Image:
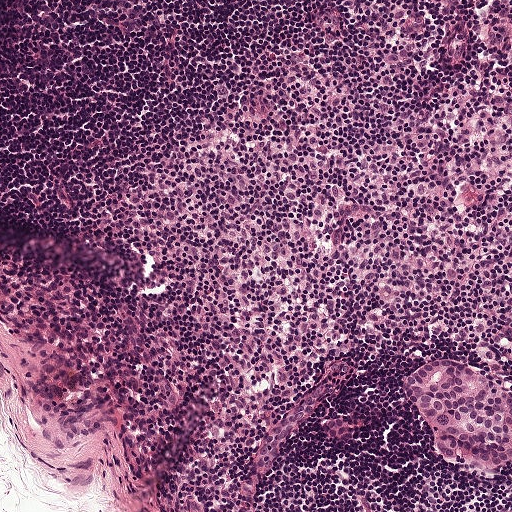
A 0.5-mm field of an H&E-stained sentinel lymph node from a breast-cancer patient (whole-slide image), shown at about 10×.
Question:
Is any metastatic breast cancer visible in this crop?
Answer:
Yes.
Metastatic tumour outline, simplified to 12 points and listed clockwise in crop pixels (x, y): (435, 352), (484, 371), (495, 384), (511, 391), (511, 464), (498, 471), (472, 471), (438, 457), (426, 442), (416, 407), (403, 394), (406, 374).
About 5% of the image area is annotated as tumour.